A 0.12-mm field of an H&E-stained sentinel lymph node from a breast-cancer patient (whole-slide image), shown at about 40×.
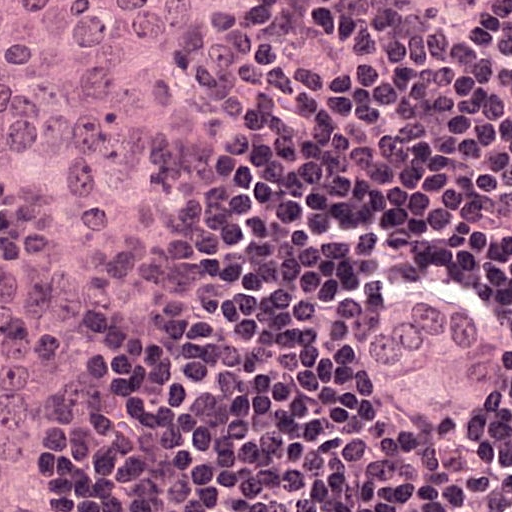
Three metastatic tumour regions, each outlined as a closed clockwise path in crop pixels (x, y), largest first: region 1: (0, 0), (266, 0), (264, 39), (221, 155), (145, 312), (139, 400), (114, 432), (71, 453), (59, 511), (0, 511), (0, 239), (10, 209); region 2: (384, 287), (432, 287), (509, 328), (511, 376), (498, 410), (457, 436), (425, 435), (380, 412), (341, 346), (350, 319); region 3: (396, 0), (511, 0), (511, 40), (505, 37), (498, 37), (498, 35), (489, 30), (477, 28), (477, 26), (468, 23), (468, 21), (461, 21), (461, 19), (452, 16), (400, 3).
The annotated tumour makes up about 40% of the crop.